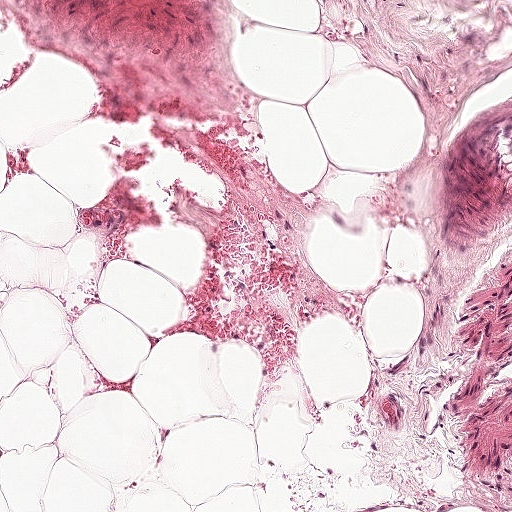
This is a crop of a whole-slide image: an H&E-stained breast-cancer sentinel lymph node section at roughly 10× magnification (the crop spans about 0.5 mm).
Question: Does this lymph node field contain metastatic tumour?
Answer: No. No metastatic tumour is outlined in this field.